A 0.5-mm field of an H&E-stained sentinel lymph node from a breast-cancer patient (whole-slide image), shown at about 10×.
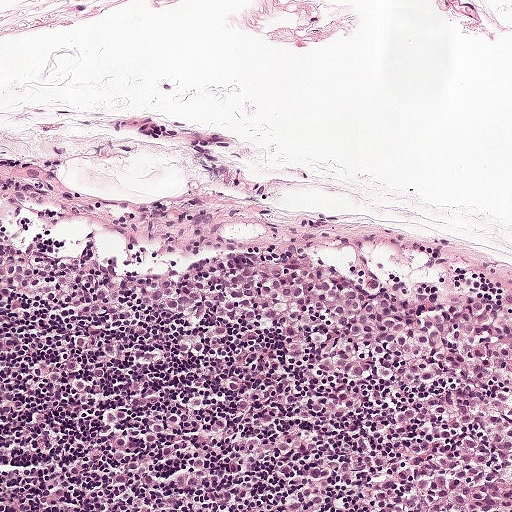
Question: Is there metastatic carcinoma in this field?
Answer: Yes.
Metastatic tumour outline, simplified to 15 points and listed clockwise in crop pixels (x, y): (0, 193), (163, 254), (340, 257), (471, 284), (511, 303), (511, 511), (102, 511), (68, 457), (76, 422), (91, 411), (231, 415), (229, 400), (189, 364), (124, 336), (7, 326).
About 40% of this field is tumour.